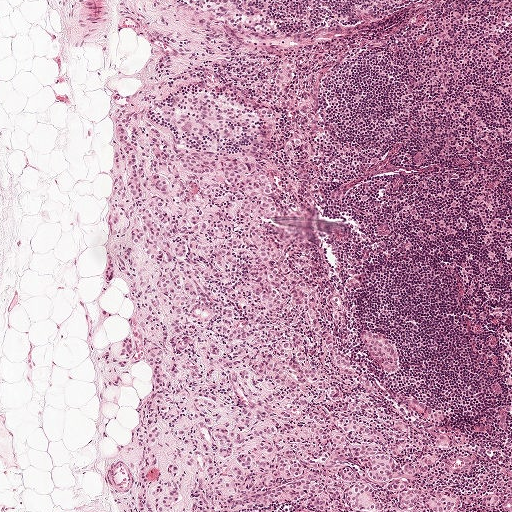
A 1-mm field of an H&E-stained sentinel lymph node from a breast-cancer patient (whole-slide image), shown at about 5×.
Four metastatic tumour regions, each outlined as a closed clockwise path in crop pixels (x, y), largest first: region 1: (134, 113), (270, 169), (268, 236), (312, 248), (294, 258), (325, 301), (364, 276), (342, 293), (344, 329), (330, 322), (338, 348), (375, 408), (421, 425), (408, 396), (463, 430), (410, 482), (462, 511), (137, 511), (156, 371), (108, 245), (122, 136); region 2: (313, 97), (320, 105), (318, 126), (312, 136), (308, 155), (301, 158), (288, 157), (286, 154), (286, 140), (300, 122), (301, 103), (306, 99); region 3: (371, 329), (379, 331), (381, 335), (392, 341), (396, 346), (398, 353), (398, 368), (394, 373), (388, 373), (379, 367), (364, 353), (361, 339), (364, 331); region 4: (284, 58), (296, 63), (295, 106), (291, 110), (276, 109), (270, 99), (271, 90).
Tumour covers about 30% of the frame.